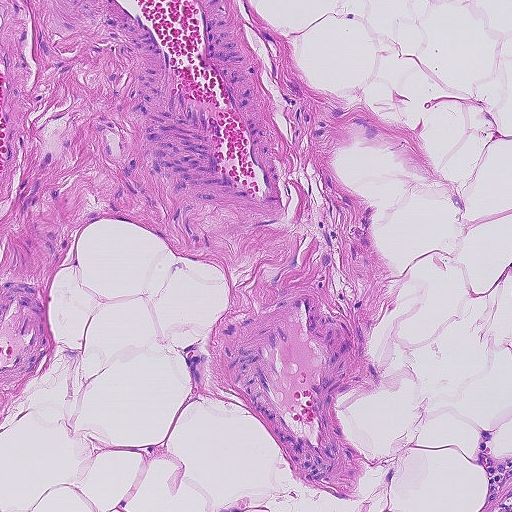
A 0.46-mm field of an H&E-stained sentinel lymph node from a breast-cancer patient (whole-slide image), shown at about 10×.